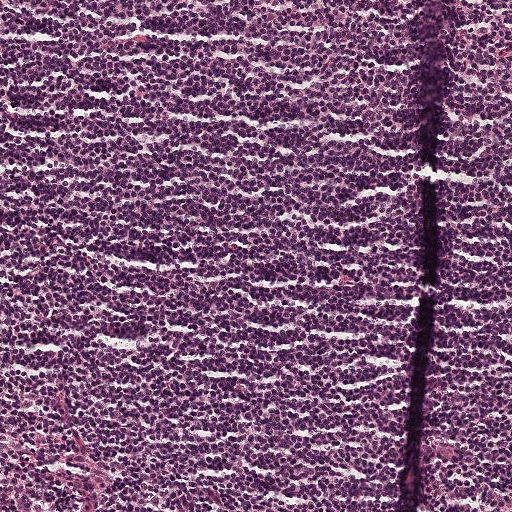
This is a crop of a whole-slide image: an H&E-stained breast-cancer sentinel lymph node section at roughly 10× magnification (the crop spans about 0.5 mm).